Lymph node section stained with H&E, from a whole-slide image of a breast-cancer sentinel node. Magnification about 5×, about 1 mm across the frame.
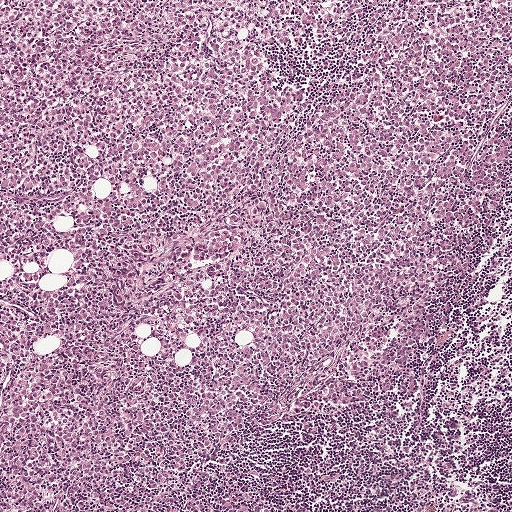
Question: Does this lymph node field contain metastatic tumour?
Answer: Yes.
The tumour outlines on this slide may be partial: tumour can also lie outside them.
Boundaries of two metastatic tumour regions, simplified and listed clockwise, largest first: region 1: (372, 0), (330, 45), (265, 56), (298, 94), (277, 149), (224, 202), (183, 223), (158, 178), (104, 175), (100, 147), (87, 142), (67, 158), (68, 185), (48, 220), (3, 241), (0, 24), (32, 1); region 2: (320, 259), (384, 264), (399, 275), (399, 292), (335, 371), (249, 417), (182, 474), (127, 501), (138, 465), (174, 422), (181, 396), (205, 358), (223, 310), (246, 297), (290, 291).
About 30% of the image area is annotated as tumour.